H&E-stained section of a sentinel lymph node (breast cancer), from a whole-slide image, viewed at about 20×: the field is about 0.23 mm across.
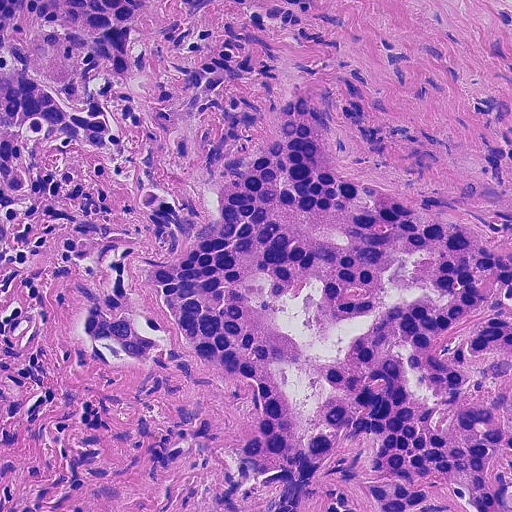
One metastatic tumour region; its boundary, reduced to 24 corners and listed clockwise: (0, 0), (159, 0), (140, 61), (212, 180), (286, 110), (319, 116), (343, 155), (381, 176), (511, 231), (511, 511), (184, 511), (243, 410), (224, 383), (91, 360), (64, 340), (50, 274), (60, 241), (122, 217), (126, 182), (100, 154), (42, 142), (49, 174), (30, 202), (0, 186).
About 60% of the image area is annotated as tumour.